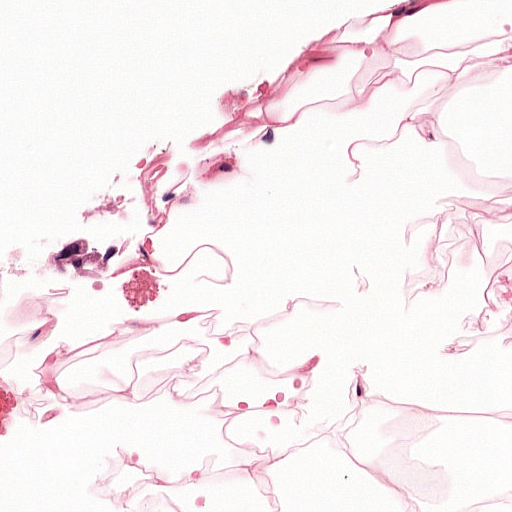
This is a crop of a whole-slide image: an H&E-stained breast-cancer sentinel lymph node section at roughly 20× magnification (the crop spans about 0.25 mm).
Question: Which parts of this field are metastatic tumour? Answer with the outline of each region, in pixels.
Answer: The outlined metastatic tumour's edge, as a closed clockwise path of 13 points: (79, 236), (92, 238), (96, 250), (118, 244), (118, 258), (104, 270), (96, 270), (85, 264), (83, 276), (66, 268), (54, 275), (47, 256), (63, 244).
The annotated tumour makes up under 5% of the crop.